This is a crop of a whole-slide image: an H&E-stained breast-cancer sentinel lymph node section at roughly 10× magnification (the crop spans about 0.5 mm).
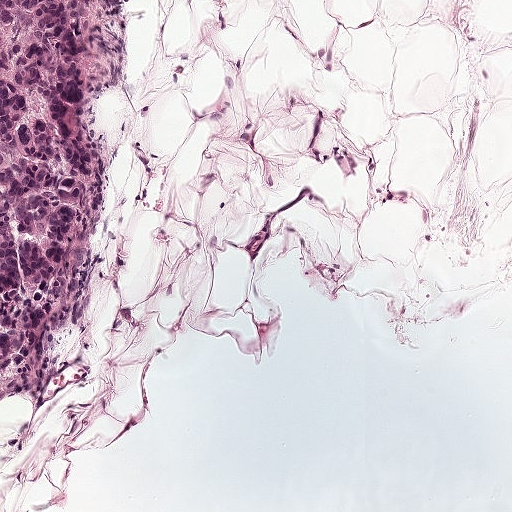
One metastatic tumour region; its boundary, reduced to 11 corners and listed clockwise: (0, 0), (104, 0), (96, 50), (111, 91), (96, 126), (108, 150), (111, 199), (99, 298), (57, 354), (48, 392), (1, 411).
About 15% of this field is tumour.